Image:
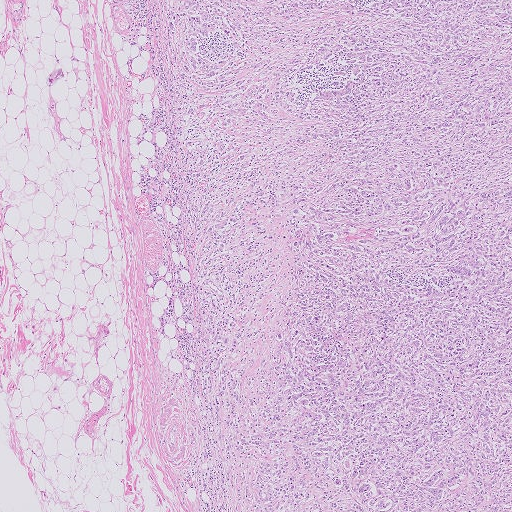
H&E-stained section of a sentinel lymph node (breast cancer), from a whole-slide image, viewed at about 2.5×: the field is about 2.0 mm across.
Question:
Where is the metastatic tumour in this field? Give each region's outline as (x, y) pixel points.
Answer:
Tumour region outline (a closed clockwise path, crop pixels): (511, 0), (511, 511), (209, 511), (198, 278), (169, 86), (144, 2).
Tumour covers about 65% of the frame.

Image:
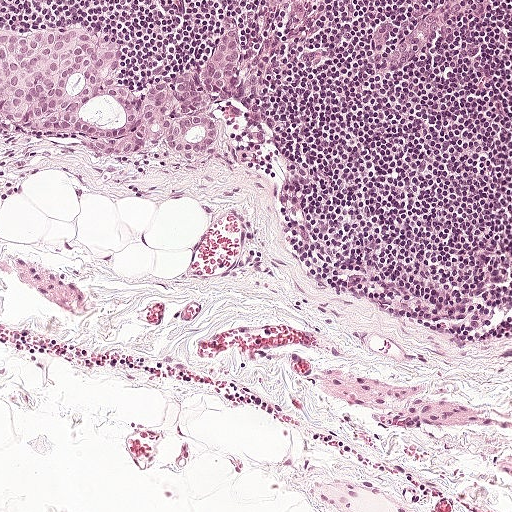
Lymph node section stained with H&E, from a whole-slide image of a breast-cancer sentinel node. Magnification about 10×, about 0.5 mm across the frame.
Question:
Where is the metastatic tumour in this field? Give each region's outline as (x, y) pixel points.
Answer:
Two metastatic tumour regions, each outlined as a closed clockwise path in crop pixels (x, y), largest first: region 1: (225, 11), (253, 46), (248, 84), (222, 104), (227, 143), (216, 156), (147, 166), (1, 144), (0, 26), (41, 34), (56, 24), (92, 24), (114, 43), (132, 86), (154, 84), (216, 49); region 2: (25, 0), (67, 0), (66, 5), (56, 9), (42, 9).
The annotated tumour makes up about 10% of the crop.

Image:
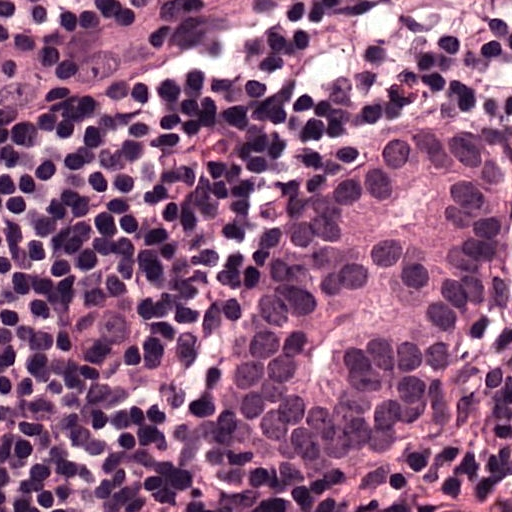
A 0.12-mm field of an H&E-stained sentinel lymph node from a breast-cancer patient (whole-slide image), shown at about 40×.
Question:
Where is the metastatic tumour in this field? Give each region's outline as (x, y) pixel points.
Answer:
The outlined metastatic tumour's edge, as a closed clockwise path of 10 points: (387, 142), (503, 142), (511, 160), (511, 283), (421, 447), (368, 471), (278, 471), (244, 440), (241, 379), (289, 254).
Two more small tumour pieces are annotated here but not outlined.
Tumour covers about 25% of the frame.

Image:
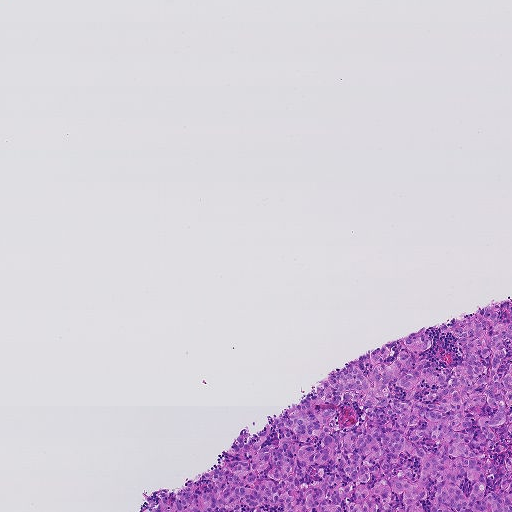
H&E-stained section of a sentinel lymph node (breast cancer), from a whole-slide image, viewed at about 5×: the field is about 0.93 mm across.
Question:
Where is the metastatic tumour in this field? Give each region's outline as (x, y) pixel points.
Answer:
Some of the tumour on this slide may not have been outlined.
The outlined metastatic tumour's edge, as a closed clockwise path of 24 points: (500, 301), (498, 321), (508, 320), (511, 511), (142, 511), (216, 466), (245, 427), (244, 443), (264, 425), (260, 448), (272, 447), (282, 410), (343, 365), (367, 376), (369, 350), (388, 346), (393, 362), (407, 334), (426, 332), (430, 348), (414, 359), (448, 377), (460, 348), (438, 323).
About 15% of the image area is annotated as tumour.